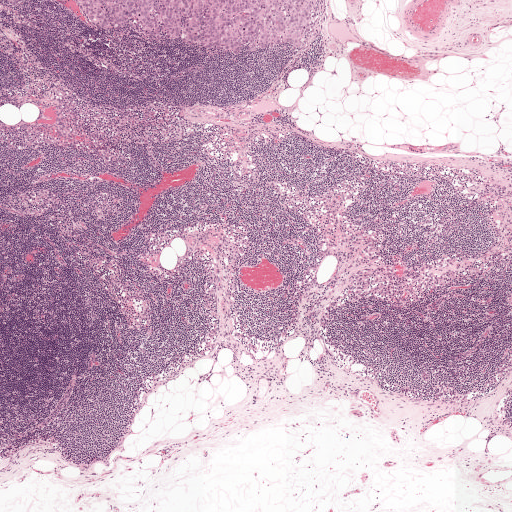
H&E-stained section of a sentinel lymph node (breast cancer), from a whole-slide image, viewed at about 2.5×: the field is about 2.0 mm across.
Boundaries of two metastatic tumour regions, simplified and listed clockwise, largest first: region 1: (73, 0), (324, 0), (317, 26), (302, 47), (238, 56), (155, 42), (129, 31), (99, 31); region 2: (0, 0), (27, 0), (26, 4), (18, 9), (9, 8), (0, 3).
The annotated tumour makes up about 5% of the crop.